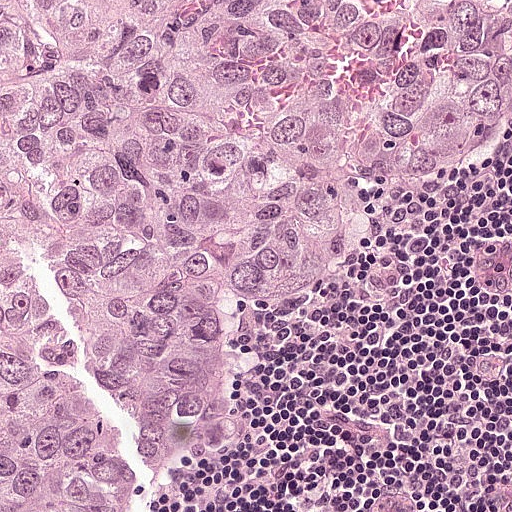
H&E-stained section of a sentinel lymph node (breast cancer), from a whole-slide image, viewed at about 20×: the field is about 0.25 mm across.
One metastatic tumour region; its boundary, reduced to 8 corners and listed clockwise: (0, 0), (484, 0), (511, 34), (511, 112), (302, 291), (252, 396), (167, 508), (0, 511).
About 70% of the image area is annotated as tumour.